A 1.9-mm field of an H&E-stained sentinel lymph node from a breast-cancer patient (whole-slide image), shown at about 2.5×.
Image:
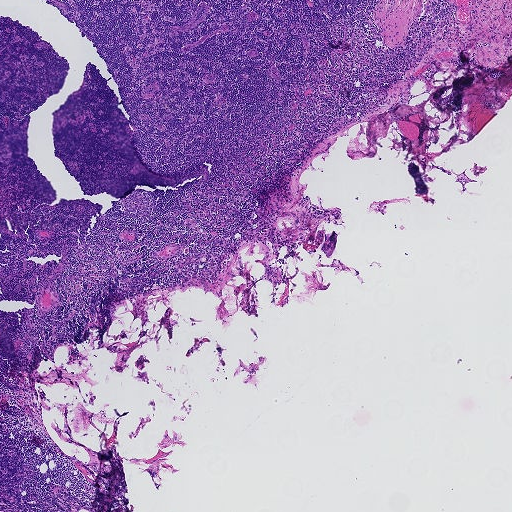
Question:
Does this lymph node field contain metastatic tumour?
Answer:
No: no metastatic tumour is outlined anywhere in this field.